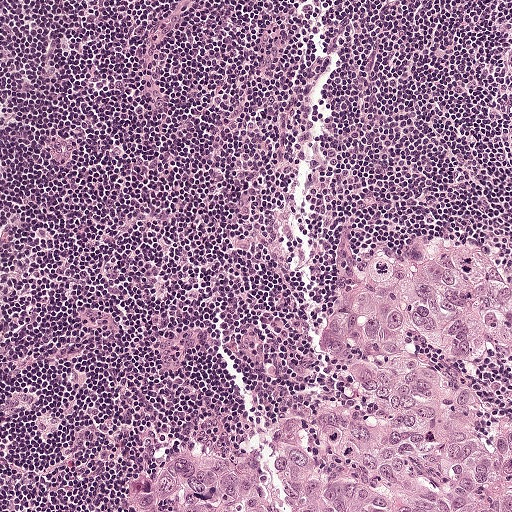
A 0.5-mm field of an H&E-stained sentinel lymph node from a breast-cancer patient (whole-slide image), shown at about 10×.
Metastatic tumour outline, simplified to 15 points and listed clockwise in crop pixels (x, y): (451, 238), (484, 250), (510, 285), (511, 511), (123, 511), (136, 480), (157, 468), (240, 454), (343, 417), (313, 372), (317, 318), (328, 290), (384, 249), (408, 253), (425, 239).
Tumour covers about 25% of the frame.